This is a crop of a whole-slide image: an H&E-stained breast-cancer sentinel lymph node section at roughly 5× magnification (the crop spans about 1 mm).
Image:
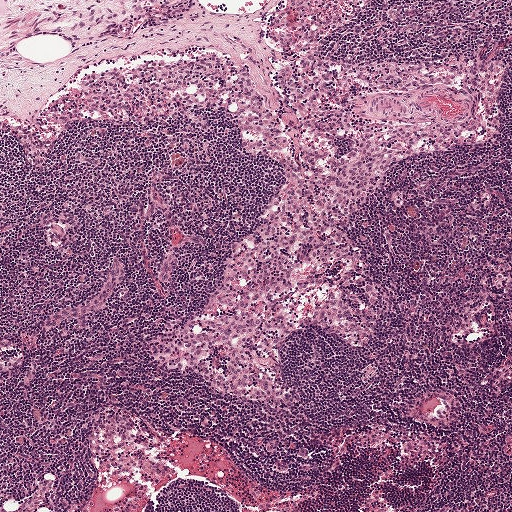
Question:
Is there metastatic carcinoma in this field?
Answer:
No, this field holds no outlined metastasis.